Question: 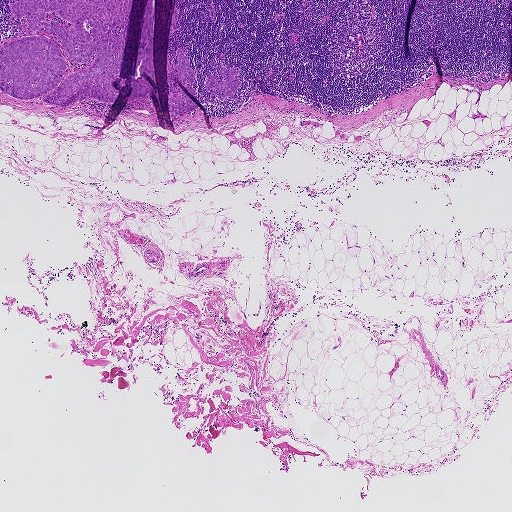
At roughly what magnification is this field shown?

Choices:
 (A) about 20×
 (B) about 2.5×
 (C) about 40×
 (D) about 5×
 (E) about 10×

Answer: (B) about 2.5×
H&E-stained section of a sentinel lymph node (breast cancer), from a whole-slide image, viewed at about 2.5×: the field is about 1.9 mm across.
Three metastatic tumour regions, each outlined as a closed clockwise path in crop pixels (x, y), largest first: region 1: (131, 0), (118, 74), (111, 83), (118, 91), (112, 101), (42, 101), (61, 81), (28, 99), (2, 91), (0, 48), (8, 43), (48, 39), (65, 61), (63, 77), (90, 66), (95, 54), (79, 63), (56, 37), (20, 29), (30, 17), (14, 14), (12, 4); region 2: (180, 46), (189, 60), (195, 75), (193, 83), (188, 84), (195, 89), (198, 99), (180, 78), (172, 76), (172, 79), (198, 107), (186, 114), (178, 114), (174, 114), (169, 107), (167, 82), (167, 54), (171, 55), (174, 63), (178, 64), (176, 61), (176, 52), (177, 48); region 3: (221, 66), (228, 70), (235, 68), (238, 72), (234, 77), (240, 82), (233, 95), (222, 96), (214, 95), (205, 90), (204, 87), (210, 73), (215, 78), (216, 81), (224, 81), (227, 74), (225, 76), (221, 76), (218, 73).
About 5% of this field is tumour.